A 1-mm field of an H&E-stained sentinel lymph node from a breast-cancer patient (whole-slide image), shown at about 5×.
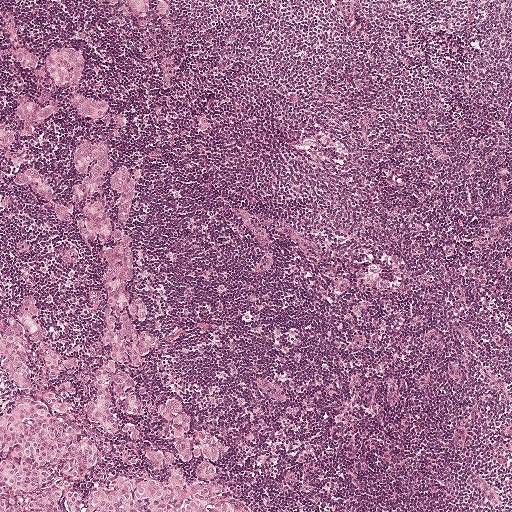
Boundaries of four metastatic tumour regions, simplified and listed clockwise, largest first: region 1: (82, 141), (140, 170), (127, 291), (161, 351), (133, 382), (152, 400), (174, 394), (194, 436), (226, 445), (219, 493), (238, 511), (0, 511), (0, 311), (32, 296), (84, 376), (76, 418), (98, 362), (84, 289), (104, 265), (13, 186), (15, 169), (65, 200), (85, 177), (71, 155); region 2: (55, 46), (80, 51), (84, 61), (77, 88), (81, 94), (109, 104), (105, 116), (87, 122), (61, 114), (42, 124), (32, 137), (18, 133), (22, 119), (14, 113), (18, 106), (51, 104), (59, 92), (50, 71), (24, 69), (13, 62), (11, 50), (20, 48), (38, 56); region 3: (0, 124), (8, 129), (10, 135), (10, 147), (7, 151), (0, 154); region 4: (125, 0), (143, 0), (143, 10), (140, 14), (134, 13).
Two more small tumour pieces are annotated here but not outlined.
Tumour covers about 20% of the frame.